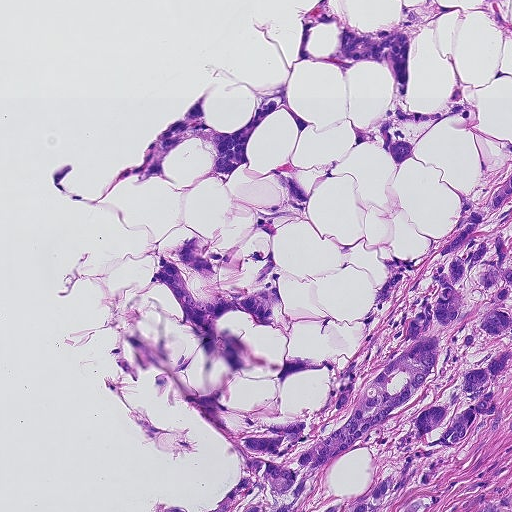
A 0.46-mm field of an H&E-stained sentinel lymph node from a breast-cancer patient (whole-slide image), shown at about 10×.
Metastatic tumour is annotated in this field.
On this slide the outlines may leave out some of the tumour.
Boundaries of three metastatic tumour regions, simplified and listed clockwise, largest first: region 1: (438, 0), (409, 108), (442, 107), (450, 53), (480, 157), (510, 142), (511, 511), (201, 511), (232, 448), (122, 330), (199, 390), (141, 294), (284, 190), (195, 184), (202, 140), (97, 207), (52, 169), (97, 195), (206, 87), (232, 130), (284, 82), (316, 122), (259, 124), (252, 173), (339, 163), (277, 230), (290, 332), (219, 331), (334, 362), (376, 257), (460, 222), (471, 134), (449, 115), (394, 165), (360, 128), (382, 64), (294, 60), (303, 25); region 2: (478, 0), (511, 0), (511, 36), (510, 34), (505, 18), (504, 1), (495, 7), (478, 3); region 3: (164, 501), (184, 511), (145, 511), (149, 509).
The annotated tumour makes up about 40% of the crop.